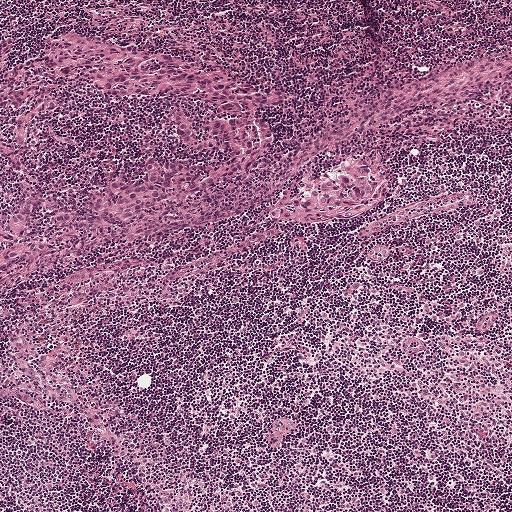
A 1-mm field of an H&E-stained sentinel lymph node from a breast-cancer patient (whole-slide image), shown at about 5×.
Boundaries of two metastatic tumour regions, simplified and listed clockwise, largest first: region 1: (65, 19), (279, 91), (280, 101), (264, 101), (271, 148), (261, 164), (1, 277), (0, 39), (12, 43), (8, 64), (20, 64); region 2: (360, 149), (374, 151), (386, 196), (362, 216), (348, 219), (280, 223), (263, 218), (262, 206), (267, 197), (299, 173), (337, 166), (340, 158).
The annotated tumour makes up about 20% of the crop.